Image:
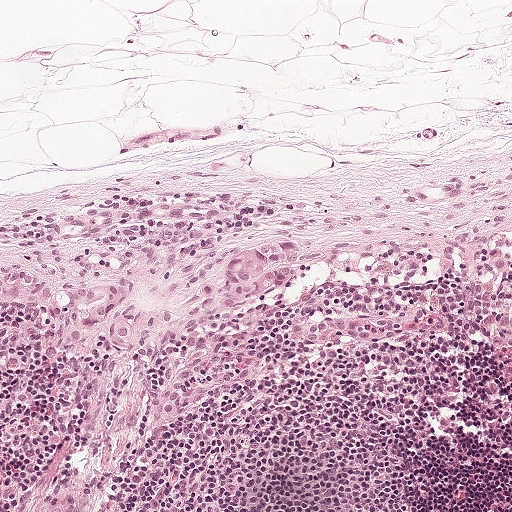
H&E-stained section of a sentinel lymph node (breast cancer), from a whole-slide image, viewed at about 10×: the field is about 0.5 mm across.
Question:
Which parts of this field are metastatic tumour?
Answer:
Two metastatic tumour regions, each outlined as a closed clockwise path in crop pixels (x, y), largest first: region 1: (286, 243), (297, 246), (305, 260), (305, 267), (289, 287), (258, 304), (229, 314), (212, 334), (178, 346), (174, 344), (177, 331), (196, 298), (221, 282), (229, 266), (261, 248); region 2: (110, 276), (124, 280), (128, 284), (128, 304), (116, 312), (102, 336), (92, 346), (80, 351), (65, 351), (58, 349), (55, 337), (60, 325), (57, 302), (60, 290), (62, 286), (76, 283), (96, 289).
About 5% of the image area is annotated as tumour.